A 0.51-mm field of an H&E-stained sentinel lymph node from a breast-cancer patient (whole-slide image), shown at about 10×.
Question: 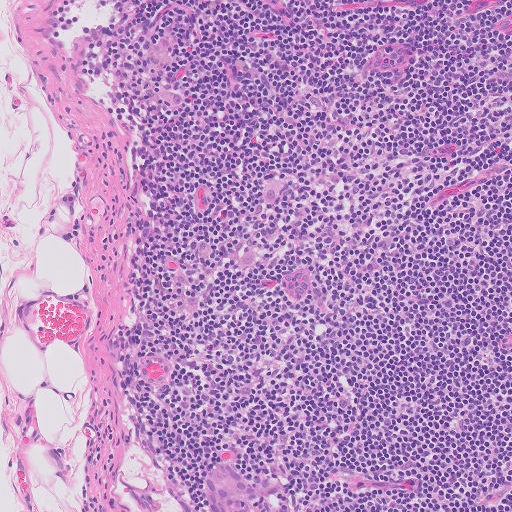
Roughly what share of this field is metastatic tumour?

Choices:
 (A) about 25% to 45%
 (B) about 10% to 20%
 (C) none: no tumour is outlined
 (D) about 50% or more
 (E) about 5% or less

Answer: (E) about 5% or less
Under 5% of the field is tumour.
One metastatic tumour region; its boundary, reduced to 8 corners and listed clockwise: (228, 460), (252, 478), (261, 492), (261, 508), (259, 511), (201, 511), (202, 495), (213, 462).